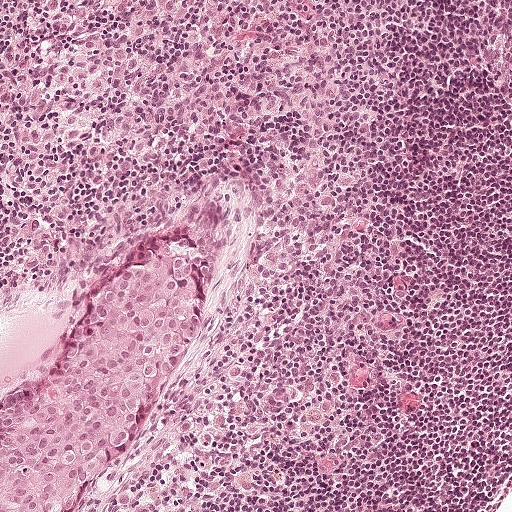
This is a crop of a whole-slide image: an H&E-stained breast-cancer sentinel lymph node section at roughly 10× magnification (the crop spans about 0.5 mm).
Question: Where is the metastatic tumour in this field?
Answer: The outlined metastatic tumour's edge, as a closed clockwise path of 11 points: (202, 227), (221, 268), (204, 345), (177, 392), (125, 433), (81, 511), (0, 511), (0, 398), (63, 355), (79, 317), (165, 238).
About 15% of the image area is annotated as tumour.